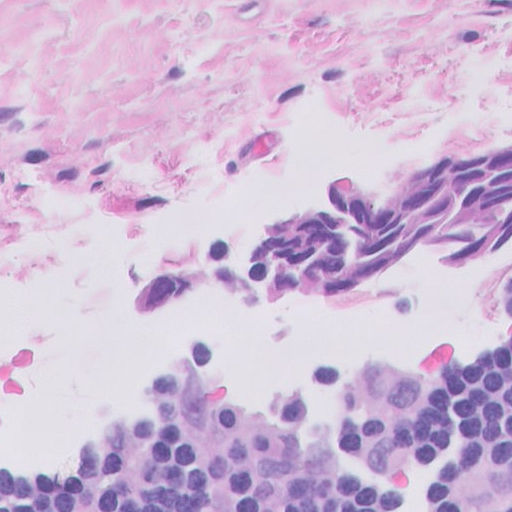
This is a crop of a whole-slide image: an H&E-stained breast-cancer sentinel lymph node section at roughly 40× magnification (the crop spans about 0.13 mm).
Question: Which parts of this field are metastatic tumour? Answer with the outline of each region, in pixels.
Answer: Tumour region outline (a closed clockwise path, crop pixels): (511, 123), (511, 265), (419, 316), (219, 337), (98, 299), (167, 225), (442, 130).
About 20% of the image area is annotated as tumour.